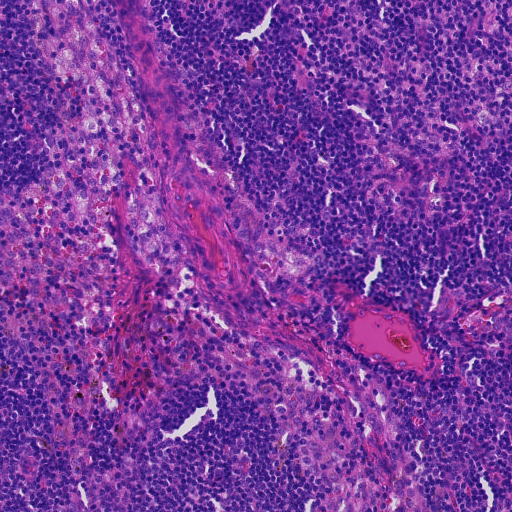
Lymph node section stained with H&E, from a whole-slide image of a breast-cancer sentinel node. Magnification about 10×, about 0.46 mm across the frame.